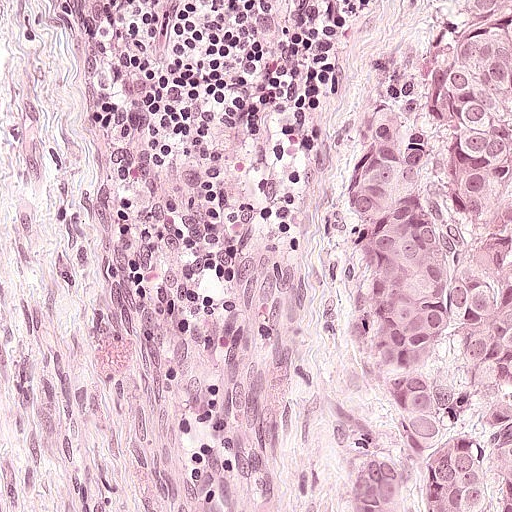
A 0.25-mm field of an H&E-stained sentinel lymph node from a breast-cancer patient (whole-slide image), shown at about 20×.
Outlines of two tumour regions, largest first (closed clockwise paths, crop pixels): region 1: (368, 0), (511, 0), (511, 511), (262, 511), (293, 430), (304, 160); region 2: (0, 0), (48, 0), (82, 234), (154, 422), (170, 507), (0, 511).
About 60% of this field is tumour.